This is a crop of a whole-slide image: an H&E-stained breast-cancer sentinel lymph node section at roughly 2.5× magnification (the crop spans about 2.0 mm).
Image:
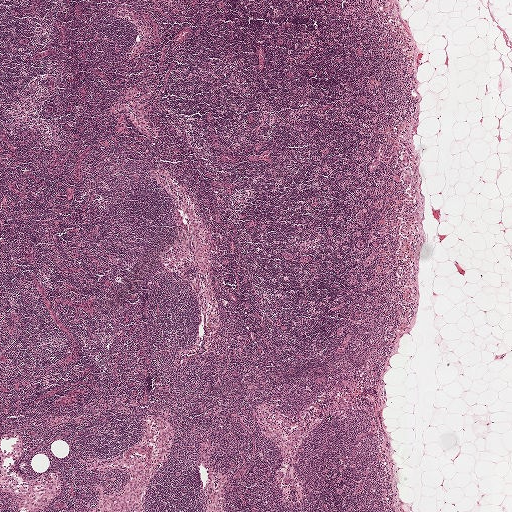
Question:
Where is the metastatic tumour in this field?
Answer:
Boundaries of two metastatic tumour regions, simplified and listed clockwise, largest first: region 1: (405, 148), (408, 148), (409, 158), (410, 161), (418, 164), (418, 168), (417, 172), (415, 172), (412, 172), (408, 164), (406, 163), (401, 162), (399, 160), (400, 154), (403, 150); region 2: (410, 171), (413, 175), (413, 176), (413, 181), (412, 185), (408, 186), (403, 186), (401, 185), (400, 182), (400, 178), (401, 175), (405, 172).
Tumour covers under 5% of the frame.